Question: 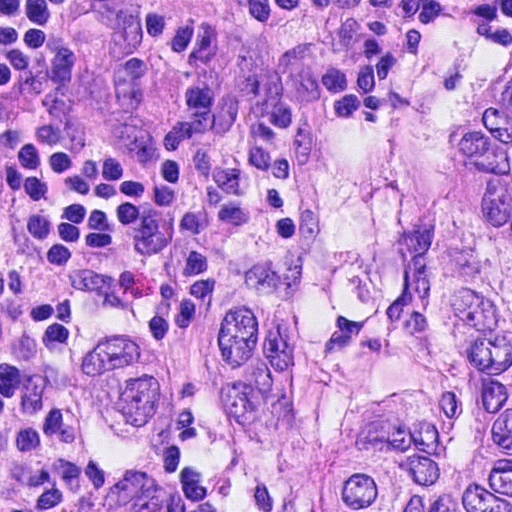
Lymph node section stained with H&E, from a whole-slide image of a breast-cancer sentinel node. Magnification about 40×, about 0.12 mm across the frame.
What fraction of the image area is metastatic tumour?

Choices:
 (A) about 10% to 20%
 (B) about 5% or less
 (C) about 50% or more
 (D) none: no tumour is outlined
 (E) about 25% to 45%

Answer: (C) about 50% or more
About 50% of the field is tumour.
Metastatic tumour outline, simplified to 11 points and listed clockwise in crop pixels (x, y): (511, 34), (511, 511), (232, 511), (202, 407), (144, 472), (82, 409), (77, 323), (95, 295), (161, 329), (289, 211), (282, 125).